This is a crop of a whole-slide image: an H&E-stained breast-cancer sentinel lymph node section at roughly 10× magnification (the crop spans about 0.5 mm).
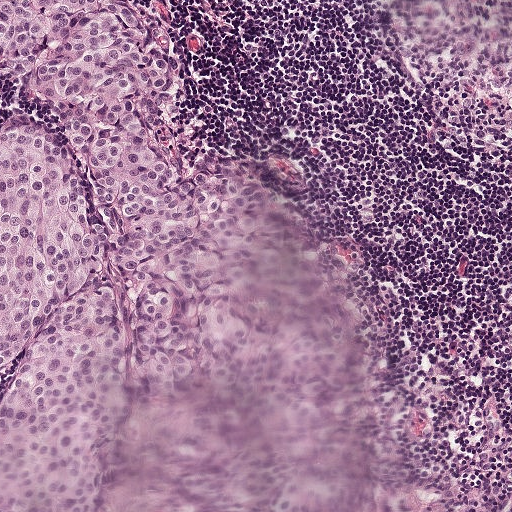
One metastatic tumour region; its boundary, reduced to 7 corners and listed clockwise: (0, 0), (151, 0), (214, 130), (288, 188), (339, 268), (414, 509), (0, 511).
About 60% of this field is tumour.